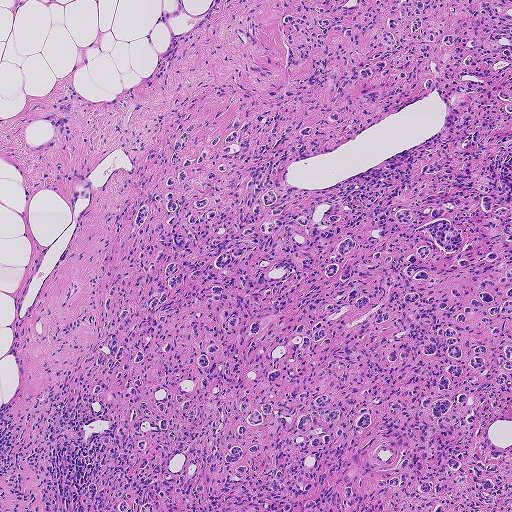
This is a crop of a whole-slide image: an H&E-stained breast-cancer sentinel lymph node section at roughly 5× magnification (the crop spans about 0.93 mm).
One metastatic tumour region; its boundary, reduced to 20 corners and listed clockwise: (511, 0), (511, 511), (76, 511), (104, 450), (98, 436), (117, 426), (93, 392), (87, 408), (78, 397), (96, 382), (96, 350), (112, 329), (101, 299), (124, 227), (170, 172), (188, 124), (204, 118), (189, 156), (283, 86), (287, 4).
Tumour covers about 70% of the frame.